This is a crop of a whole-slide image: an H&E-stained breast-cancer sentinel lymph node section at roughly 5× magnification (the crop spans about 1 mm).
Image:
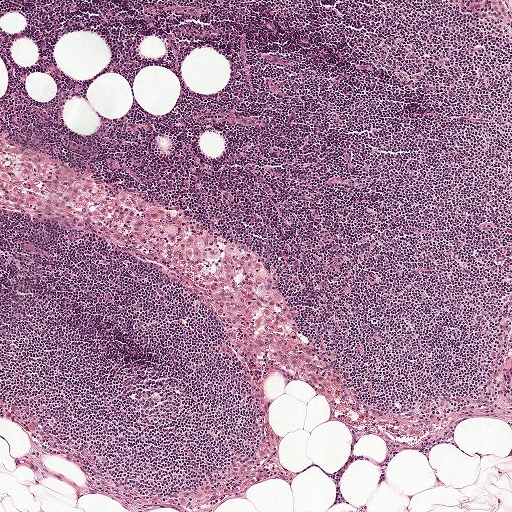
Question:
Is there metastatic carcinoma in this field?
Answer:
No. No metastatic tumour is outlined in this field.